Image:
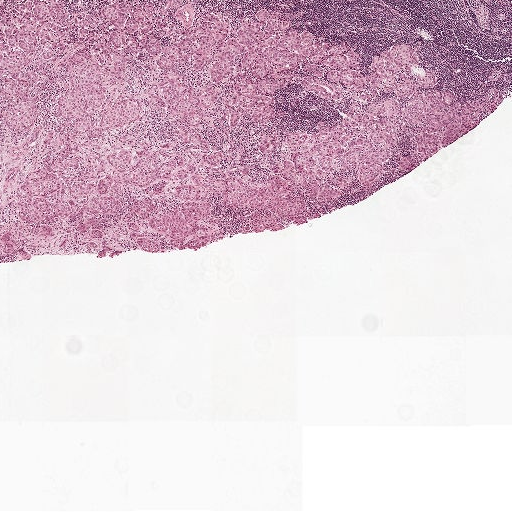
H&E-stained section of a sentinel lymph node (breast cancer), from a whole-slide image, viewed at about 2.5×: the field is about 2.0 mm across.
Question:
Where is the metastatic tumour in this field?
Answer:
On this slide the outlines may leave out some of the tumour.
Boundaries of five metastatic tumour regions, simplified and listed clockwise, largest first: region 1: (393, 100), (400, 113), (399, 146), (374, 182), (363, 186), (354, 179), (349, 193), (328, 206), (311, 200), (303, 223), (286, 231), (254, 231), (241, 209), (224, 205), (190, 183), (196, 174), (237, 172), (265, 180), (273, 172), (284, 136), (345, 117), (356, 104), (362, 110), (362, 101); region 2: (256, 11), (278, 12), (324, 43), (345, 41), (357, 54), (364, 86), (326, 82), (342, 94), (333, 100), (291, 86), (277, 92), (267, 121), (245, 116), (239, 128), (227, 128), (223, 105), (229, 90), (208, 74), (218, 47); region 3: (100, 44), (127, 60), (127, 77), (104, 95), (98, 112), (109, 102), (133, 97), (140, 99), (141, 111), (124, 127), (81, 143), (75, 157), (66, 157), (57, 151), (61, 125), (57, 98), (66, 86), (64, 70), (70, 54); region 4: (0, 13), (22, 15), (37, 28), (37, 42), (28, 65), (30, 71), (36, 76), (31, 88), (37, 102), (37, 116), (35, 122), (19, 132), (9, 131), (1, 122), (0, 91), (4, 82), (0, 80); region 5: (37, 169), (58, 174), (62, 180), (62, 185), (59, 190), (50, 194), (47, 200), (50, 202), (75, 200), (80, 207), (80, 214), (73, 218), (64, 220), (29, 220), (22, 218), (18, 214), (14, 190), (19, 182).
About 15% of the image area is annotated as tumour.